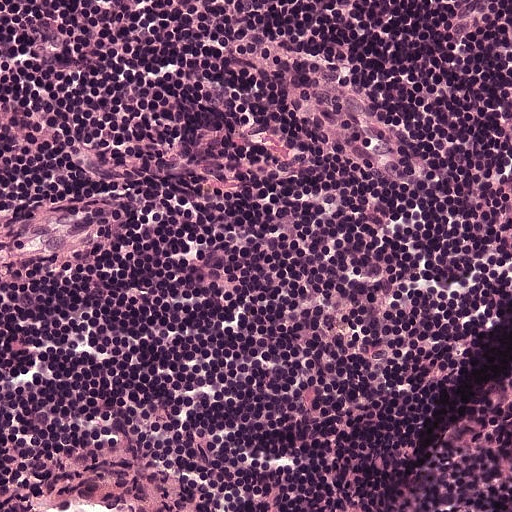
Lymph node section stained with H&E, from a whole-slide image of a breast-cancer sentinel node. Magnification about 20×, about 0.25 mm across the frame.